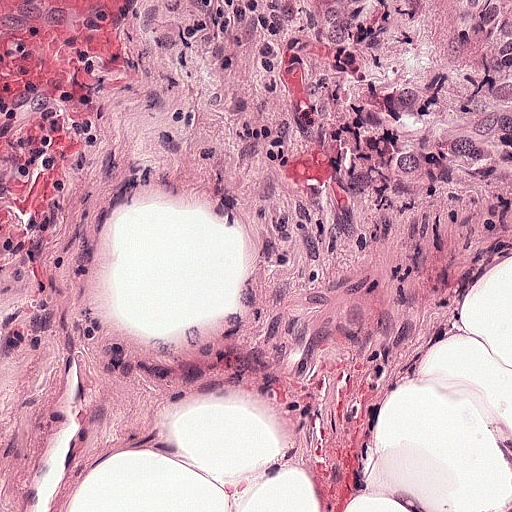
Lymph node section stained with H&E, from a whole-slide image of a breast-cancer sentinel node. Magnification about 20×, about 0.25 mm across the frame.
Metastatic tumour outline, simplified to 7 points and listed clockwise in crop pixels (x, y): (511, 0), (511, 270), (419, 270), (392, 263), (384, 251), (365, 205), (346, 5).
About 15% of this field is tumour.